Question: 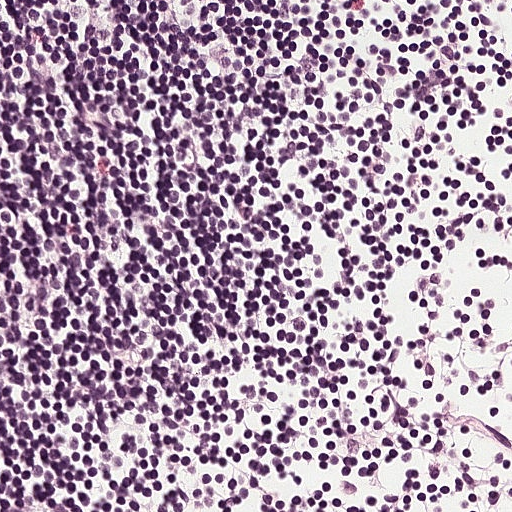
Which magnification is this H&E lymph node field most likely shown at?

Choices:
 (A) about 40×
 (B) about 5×
 (C) about 10×
 (D) about 2.5×
 (E) about 20×

Answer: (E) about 20×
Lymph node section stained with H&E, from a whole-slide image of a breast-cancer sentinel node. Magnification about 20×, about 0.25 mm across the frame.